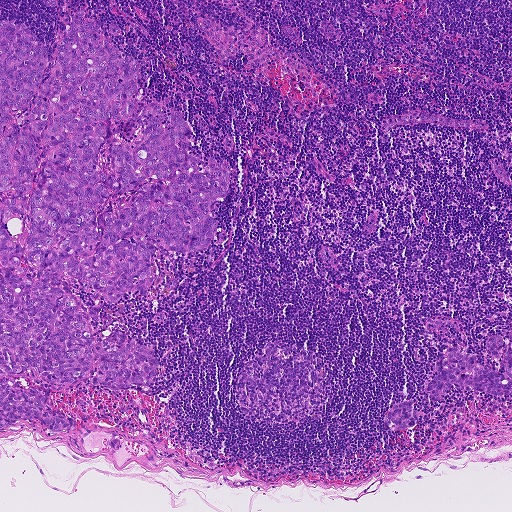
Lymph node section stained with H&E, from a whole-slide image of a breast-cancer sentinel node. Magnification about 5×, about 0.93 mm across the frame.
Question: Does this lymph node field contain metastatic tumour?
Answer: Yes.
Four metastatic tumour regions, each outlined as a closed clockwise path in crop pixels (x, y), largest first: region 1: (83, 8), (140, 70), (118, 140), (136, 140), (149, 104), (164, 128), (178, 110), (228, 196), (206, 250), (152, 241), (145, 289), (108, 304), (67, 277), (101, 308), (94, 338), (154, 351), (154, 383), (0, 377), (0, 21), (43, 44), (42, 84); region 2: (511, 329), (511, 394), (494, 396), (478, 390), (464, 390), (454, 384), (444, 398), (436, 401), (429, 399), (425, 392), (434, 378), (440, 353), (453, 343), (458, 344), (475, 356), (477, 363), (499, 369), (498, 360), (487, 354), (486, 340), (493, 335), (509, 338); region 3: (13, 379), (19, 380), (22, 384), (40, 390), (48, 399), (52, 410), (57, 410), (73, 419), (73, 424), (66, 433), (60, 433), (54, 433), (32, 420), (26, 419), (14, 422), (0, 428), (0, 381); region 4: (411, 399), (413, 400), (412, 406), (417, 411), (417, 423), (401, 431), (389, 429), (386, 424), (386, 412), (393, 403).
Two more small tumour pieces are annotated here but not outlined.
About 25% of this field is tumour.